Question: 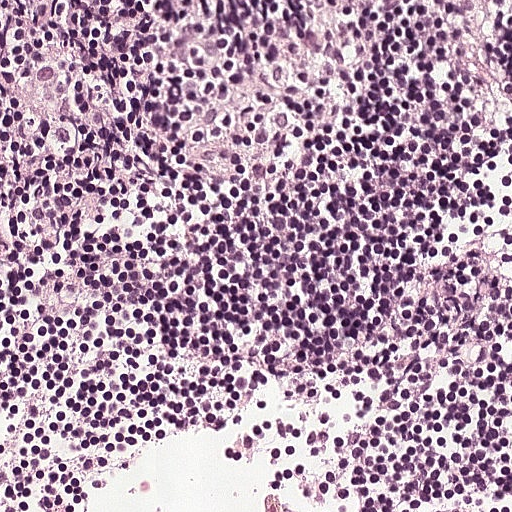
About what magnification does this crop show?

Choices:
 (A) about 5×
 (B) about 20×
 (C) about 2.5×
 (D) about 40×
 (E) about 10×

Answer: (B) about 20×
Lymph node section stained with H&E, from a whole-slide image of a breast-cancer sentinel node. Magnification about 20×, about 0.25 mm across the frame.